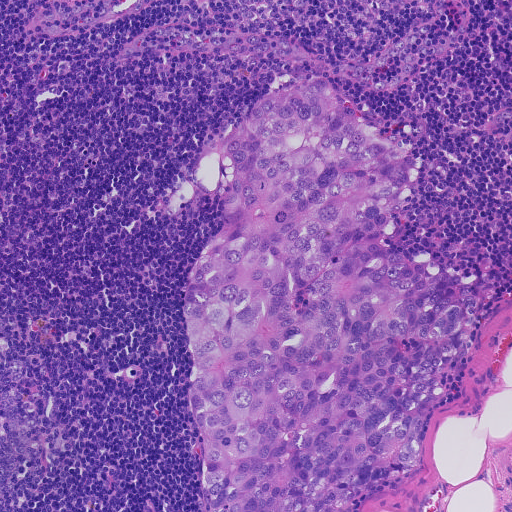
Lymph node section stained with H&E, from a whole-slide image of a breast-cancer sentinel node. Magnification about 10×, about 0.46 mm across the frame.
The outlined metastatic tumour's edge, as a closed clockwise path of 16 points: (319, 77), (413, 151), (415, 168), (384, 231), (389, 247), (468, 287), (466, 321), (441, 366), (417, 463), (370, 485), (352, 511), (202, 511), (179, 305), (221, 216), (194, 157), (284, 79).
About 35% of the image area is annotated as tumour.